H&E-stained section of a sentinel lymph node (breast cancer), from a whole-slide image, viewed at about 5×: the field is about 1 mm across.
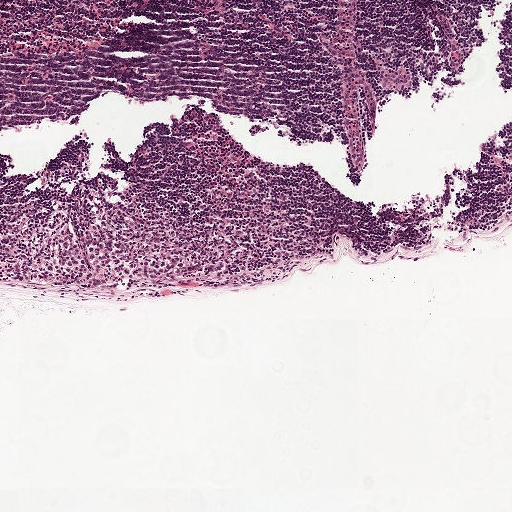
The outlined metastatic tumour's edge, as a closed clockwise path of 11 points: (48, 206), (78, 208), (99, 221), (145, 214), (186, 228), (215, 269), (215, 279), (206, 286), (177, 293), (0, 282), (0, 221).
The annotated tumour makes up about 5% of the crop.